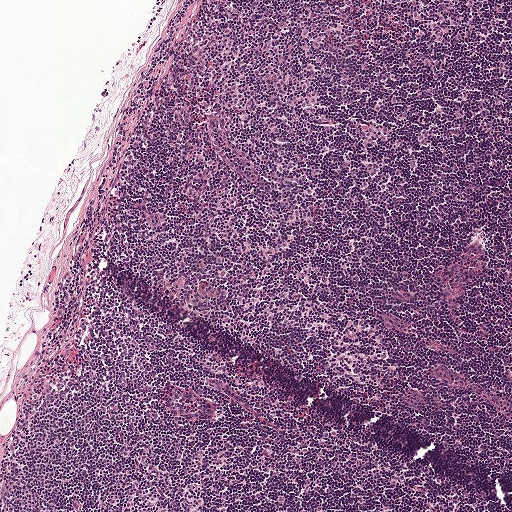
A 1-mm field of an H&E-stained sentinel lymph node from a breast-cancer patient (whole-slide image), shown at about 5×.